Question: 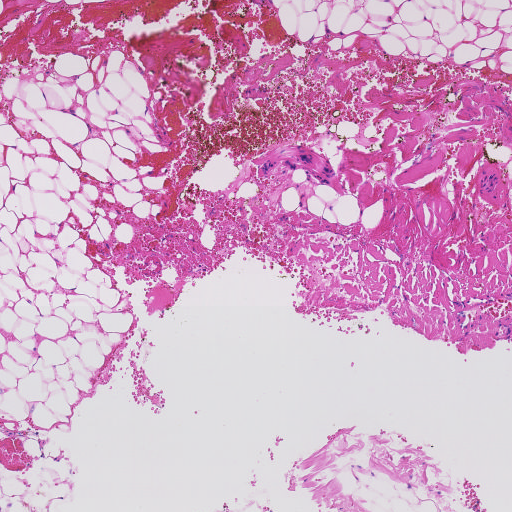
At roughly what magnification is this field shown?

Choices:
 (A) about 20×
 (B) about 10×
 (C) about 2.5×
 (D) about 5×
 (E) about 40×

Answer: (D) about 5×
A 0.93-mm field of an H&E-stained sentinel lymph node from a breast-cancer patient (whole-slide image), shown at about 5×.
Question: 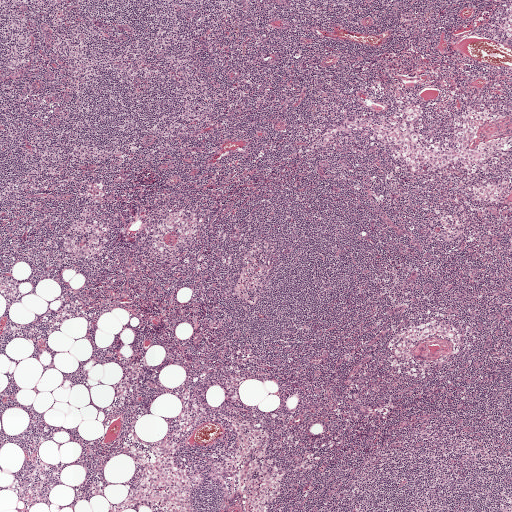
At roughly what magnification is this field shown?

Choices:
 (A) about 20×
 (B) about 10×
 (C) about 5×
 (D) about 40×
 (E) about 2.5×

Answer: (E) about 2.5×
Lymph node section stained with H&E, from a whole-slide image of a breast-cancer sentinel node. Magnification about 2.5×, about 2.0 mm across the frame.
Question: 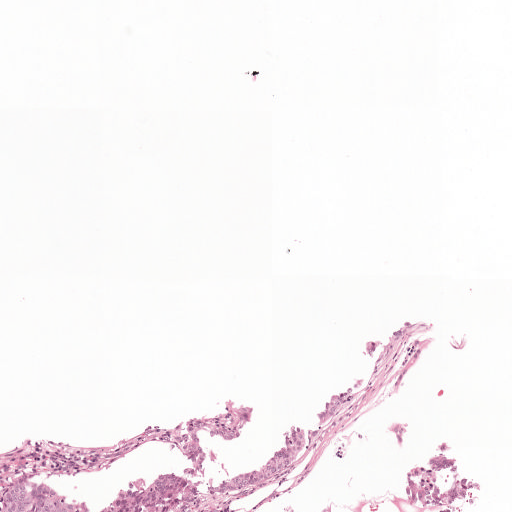
At roughly what magnification is this field shown?

Choices:
 (A) about 2.5×
 (B) about 20×
 (C) about 10×
 (D) about 40×
 (E) about 5×

Answer: (E) about 5×
Lymph node section stained with H&E, from a whole-slide image of a breast-cancer sentinel node. Magnification about 5×, about 1 mm across the frame.
Outlines of five tumour regions, largest first (closed clockwise paths, crop pixels): region 1: (410, 422), (413, 429), (409, 442), (416, 462), (439, 440), (452, 446), (462, 468), (477, 477), (482, 488), (482, 500), (469, 511), (428, 511), (426, 507), (414, 502), (407, 493), (403, 456), (399, 445), (390, 436), (390, 424); region 2: (221, 395), (250, 398), (258, 408), (251, 429), (237, 444), (207, 434), (213, 456), (204, 477), (184, 476), (180, 456), (170, 428), (195, 415); region 3: (367, 376), (367, 390), (347, 410), (317, 431), (306, 444), (297, 460), (283, 471), (246, 493), (211, 496), (204, 488), (266, 460), (279, 432), (294, 422), (310, 427), (314, 417), (325, 402), (355, 379); region 4: (397, 328), (403, 333), (376, 357), (363, 357), (363, 344); region 5: (418, 318), (414, 328), (403, 326), (408, 319).
One more annotated tumour region covers under 5% of the frame and lies mostly in its bottom left.
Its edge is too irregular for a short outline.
About 5% of this field is tumour.
Question: 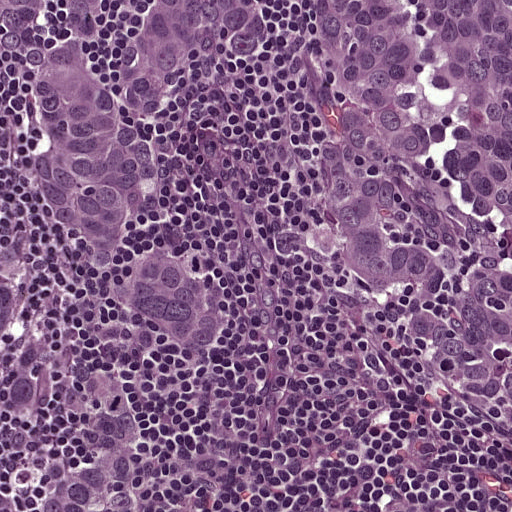
At roughly what magnification is this field shown?

Choices:
 (A) about 10×
 (B) about 2.5×
 (C) about 20×
 (D) about 5×
 (E) about 40×

Answer: (C) about 20×
A 0.25-mm field of an H&E-stained sentinel lymph node from a breast-cancer patient (whole-slide image), shown at about 20×.
Tumour region outline (a closed clockwise path, crop pixels): (0, 0), (511, 0), (511, 422), (420, 389), (355, 331), (278, 222), (236, 101), (202, 128), (176, 210), (236, 276), (244, 320), (225, 360), (190, 388), (149, 400), (130, 444), (132, 506), (0, 511).
About 75% of this field is tumour.